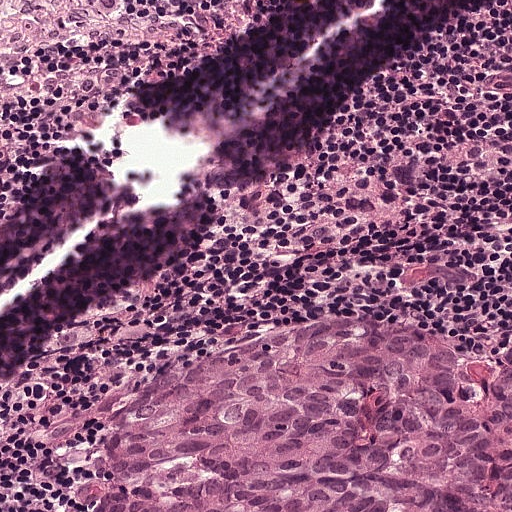
Lymph node section stained with H&E, from a whole-slide image of a breast-cancer sentinel node. Magnification about 20×, about 0.25 mm across the frame.
Metastatic tumour outline, simplified to 9 points and listed clockwise in crop pixels (x, y): (279, 330), (388, 330), (474, 352), (511, 343), (511, 511), (87, 511), (104, 470), (108, 402), (213, 350).
Tumour covers about 25% of the frame.